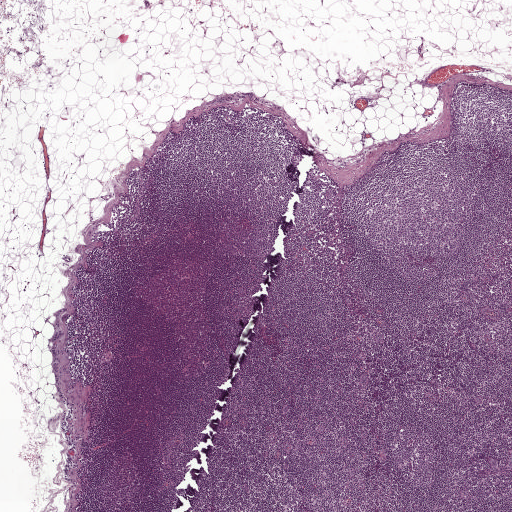
H&E-stained section of a sentinel lymph node (breast cancer), from a whole-slide image, viewed at about 2.5×: the field is about 2.0 mm across.